Image:
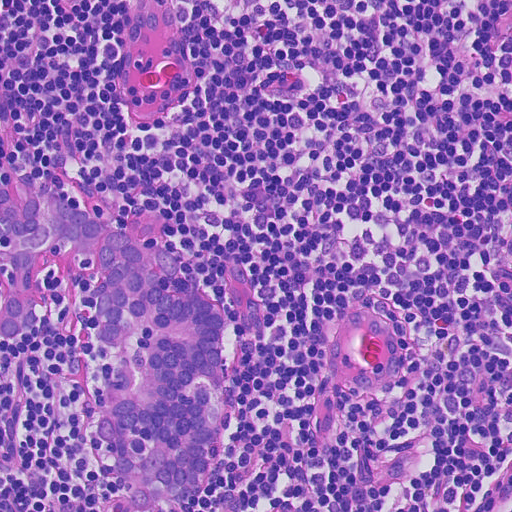
Lymph node section stained with H&E, from a whole-slide image of a breast-cancer sentinel node. Magnification about 20×, about 0.23 mm across the frame.
Question:
Trace the edge of each tumour region in this crop, as (x, y) pixel points.
Answer:
Tumour region outline (a closed clockwise path, crop pixels): (26, 172), (162, 248), (226, 314), (228, 404), (202, 491), (140, 508), (114, 468), (111, 447), (94, 435), (103, 383), (118, 357), (92, 332), (100, 318), (92, 252), (61, 240), (44, 250), (35, 288), (43, 317), (5, 340), (0, 184).
The annotated tumour makes up about 15% of the crop.